Question: 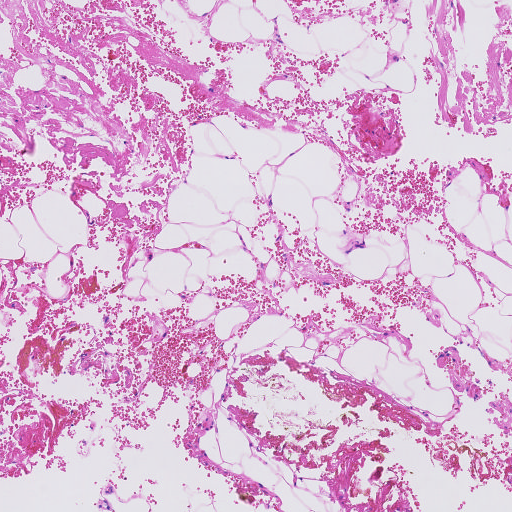
Which magnification is this H&E lymph node field most likely shown at?

Choices:
 (A) about 40×
 (B) about 2.5×
 (C) about 5×
 (D) about 10×
 (E) about 20×

Answer: (C) about 5×
A 0.93-mm field of an H&E-stained sentinel lymph node from a breast-cancer patient (whole-slide image), shown at about 5×.